H&E-stained section of a sentinel lymph node (breast cancer), from a whole-slide image, viewed at about 20×: the field is about 0.23 mm across.
Question: 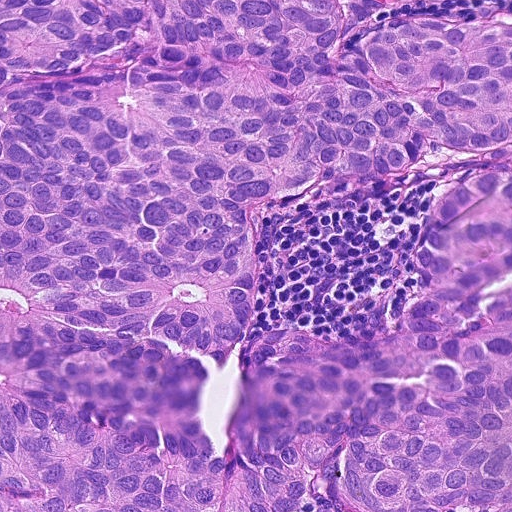
Estimate the proportion of this field that is metastatic tumour.

Choices:
 (A) none: no tumour is outlined
 (B) about 10% to 20%
 (C) about 25% to 45%
 (D) about 50% or more
 (E) about 5% or less

Answer: (D) about 50% or more
Metastatic tumour outline, simplified to 23 points and listed clockwise in crop pixels (x, y): (0, 0), (398, 0), (364, 36), (398, 16), (511, 11), (511, 155), (434, 144), (378, 181), (330, 182), (309, 204), (254, 220), (247, 336), (281, 316), (374, 338), (422, 278), (415, 224), (456, 176), (511, 165), (511, 511), (347, 511), (331, 492), (283, 511), (0, 511).
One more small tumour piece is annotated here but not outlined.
About 90% of the field is tumour.